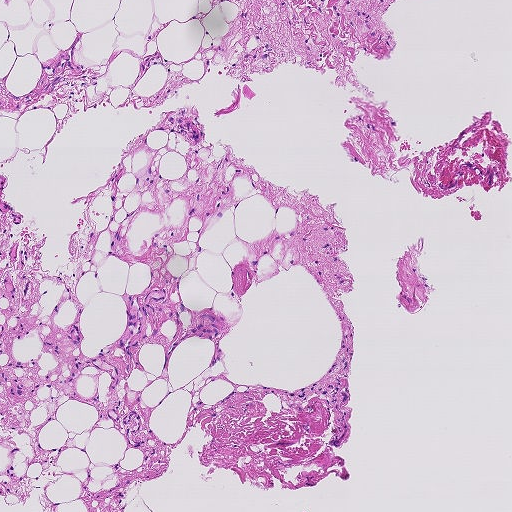
This is a crop of a whole-slide image: an H&E-stained breast-cancer sentinel lymph node section at roughly 5× magnification (the crop spans about 0.93 mm).